A 0.93-mm field of an H&E-stained sentinel lymph node from a breast-cancer patient (whole-slide image), shown at about 5×.
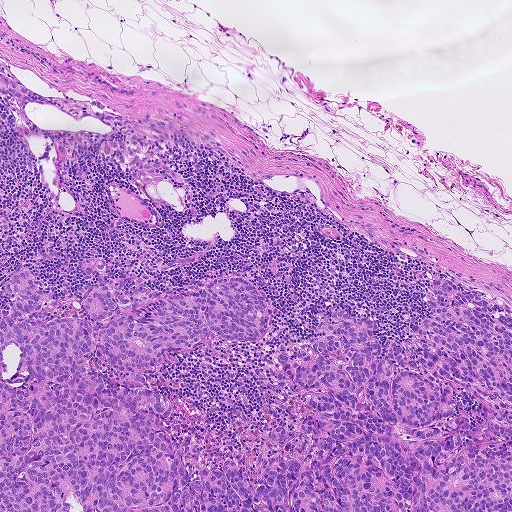
The outlined metastatic tumour's edge, as a closed clockwise path of 22 points: (93, 257), (155, 294), (263, 289), (261, 342), (210, 334), (151, 367), (190, 481), (296, 432), (263, 360), (326, 335), (327, 313), (375, 318), (379, 358), (427, 316), (438, 276), (510, 307), (511, 511), (0, 511), (0, 282), (18, 268), (54, 299), (83, 300).
About 35% of the image area is annotated as tumour.